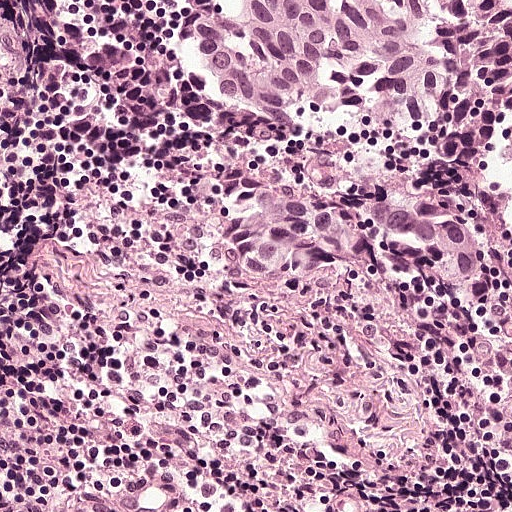
This is a crop of a whole-slide image: an H&E-stained breast-cancer sentinel lymph node section at roughly 20× magnification (the crop spans about 0.25 mm).
Two metastatic tumour regions, each outlined as a closed clockwise path in crop pixels (x, y), largest first: region 1: (194, 0), (511, 0), (511, 158), (473, 173), (362, 112), (300, 135), (256, 121), (202, 84), (188, 41); region 2: (270, 175), (297, 175), (340, 196), (448, 202), (484, 226), (487, 247), (478, 280), (464, 292), (453, 292), (384, 256), (314, 260), (295, 269), (242, 266), (231, 250), (228, 226), (240, 211), (261, 200).
Tumour covers about 25% of the frame.